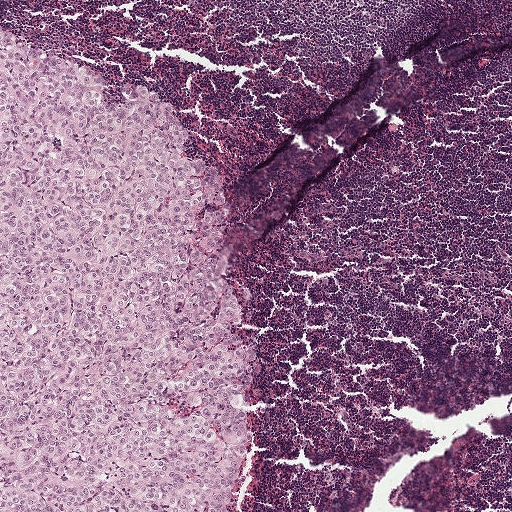
Lymph node section stained with H&E, from a whole-slide image of a breast-cancer sentinel node. Magnification about 5×, about 1 mm across the frame.
Tumour region outline (a closed clockwise path, crop pixels): (0, 25), (103, 76), (114, 106), (128, 83), (154, 91), (185, 127), (186, 156), (219, 169), (203, 216), (204, 230), (221, 228), (198, 303), (210, 313), (238, 296), (241, 337), (257, 352), (250, 386), (228, 398), (252, 434), (231, 511), (0, 511).
The annotated tumour makes up about 35% of the crop.